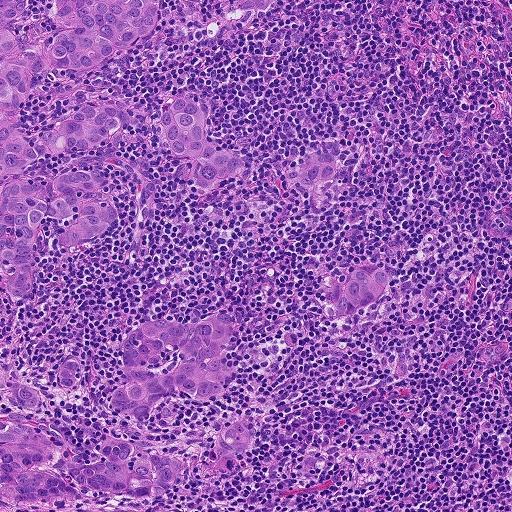
A 0.46-mm field of an H&E-stained sentinel lymph node from a breast-cancer patient (whole-slide image), shown at about 10×.
Outlines of four tumour regions, largest first (closed clockwise paths, crop pixels): region 1: (0, 0), (32, 0), (18, 28), (51, 0), (163, 0), (152, 44), (33, 90), (25, 134), (109, 97), (149, 117), (190, 95), (248, 174), (205, 190), (157, 123), (134, 117), (101, 194), (125, 207), (117, 228), (66, 252), (52, 239), (66, 219), (47, 219), (32, 298), (2, 293); region 2: (242, 308), (229, 350), (236, 374), (202, 403), (162, 397), (138, 436), (153, 454), (176, 456), (235, 419), (256, 424), (247, 447), (201, 455), (163, 499), (0, 499), (0, 406), (14, 389), (36, 382), (80, 463), (98, 465), (88, 444), (103, 426), (137, 442), (108, 411), (130, 329); region 3: (383, 264), (387, 268), (390, 290), (372, 304), (350, 313), (327, 315), (349, 275), (360, 268), (370, 274); region 4: (236, 0), (275, 0), (273, 3), (251, 13), (228, 10).
The annotated tumour makes up about 25% of the crop.